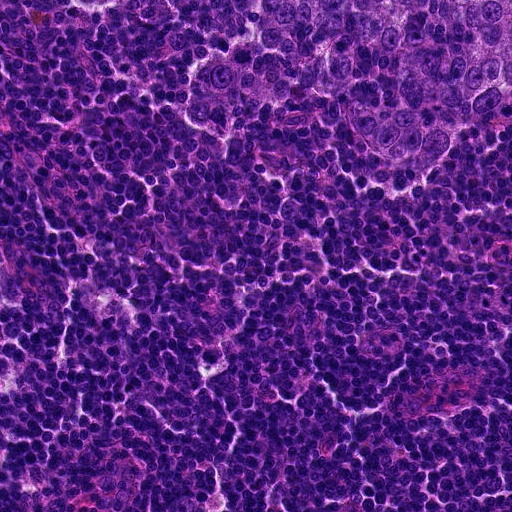
H&E-stained section of a sentinel lymph node (breast cancer), from a whole-slide image, viewed at about 20×: the field is about 0.23 mm across.
Question: Which parts of this field are metastatic tumour?
Answer: Metastatic tumour outline, simplified to 12 points and listed clockwise in crop pixels (x, y): (259, 0), (511, 0), (511, 92), (431, 175), (376, 161), (335, 90), (308, 86), (258, 113), (201, 124), (184, 102), (184, 74), (250, 24).
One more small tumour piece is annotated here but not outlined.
About 15% of this field is tumour.